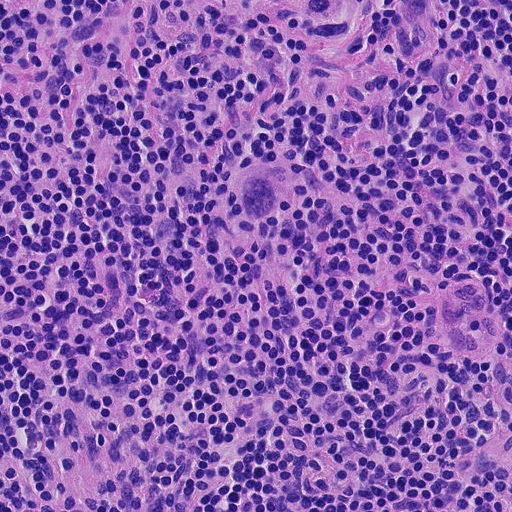
H&E-stained section of a sentinel lymph node (breast cancer), from a whole-slide image, viewed at about 20×: the field is about 0.23 mm across.
Two metastatic tumour regions, each outlined as a closed clockwise path in crop pixels (x, y), largest first: region 1: (258, 165), (293, 194), (280, 225), (248, 234), (224, 210), (228, 175); region 2: (290, 0), (350, 0), (352, 32), (320, 44), (298, 22).
The annotated tumour makes up under 5% of the crop.